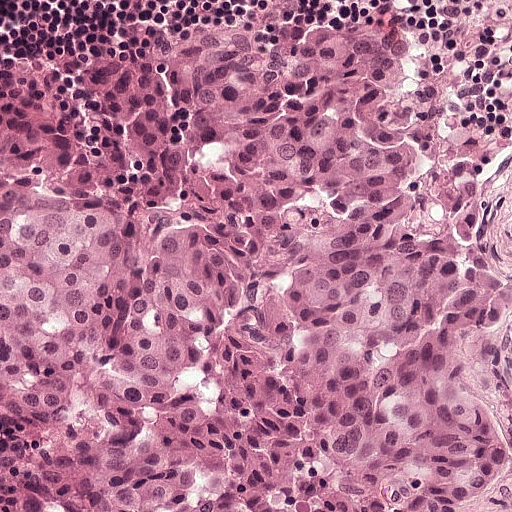
H&E-stained section of a sentinel lymph node (breast cancer), from a whole-slide image, viewed at about 20×: the field is about 0.25 mm across.
One metastatic tumour region; its boundary, reduced to 13 corners and listed clockwise: (246, 14), (341, 16), (380, 48), (511, 274), (511, 322), (486, 372), (511, 422), (511, 511), (0, 511), (0, 144), (15, 130), (90, 133), (114, 63).
About 85% of this field is tumour.